Image:
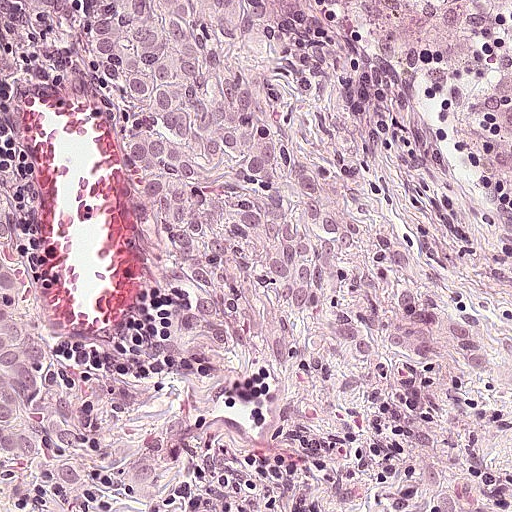
Lymph node section stained with H&E, from a whole-slide image of a breast-cancer sentinel node. Magnification about 20×, about 0.25 mm across the frame.
Question:
Is any metastatic breast cancer visible in this crop?
Answer:
Yes.
Metastatic tumour outline, simplified to 16 points and listed clockwise in crop pixels (x, y): (277, 0), (286, 77), (321, 166), (352, 204), (373, 204), (364, 247), (340, 256), (325, 318), (297, 324), (264, 298), (209, 343), (172, 327), (152, 298), (136, 114), (68, 66), (24, 1).
About 25% of the image area is annotated as tumour.